This is a crop of a whole-slide image: an H&E-stained breast-cancer sentinel lymph node section at roughly 20× magnification (the crop spans about 0.25 mm).
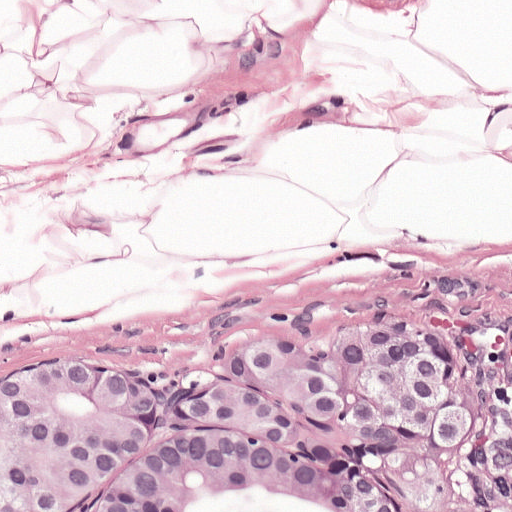
Metastatic tumour outline, simplified to 9 points and listed clockwise in crop pixels (x, y): (330, 315), (428, 332), (504, 405), (494, 443), (511, 474), (511, 511), (0, 511), (0, 368), (114, 338).
The annotated tumour makes up about 35% of the crop.